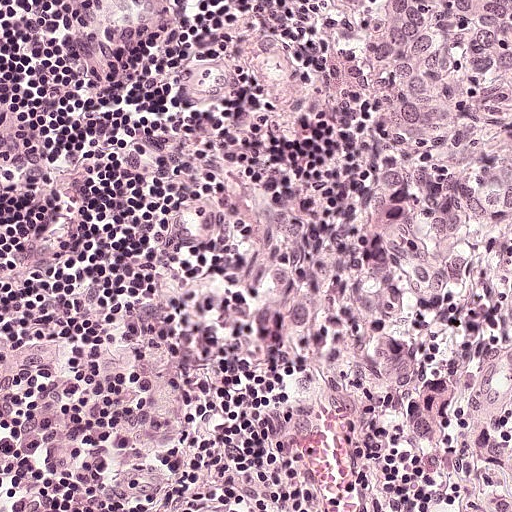
A 0.25-mm field of an H&E-stained sentinel lymph node from a breast-cancer patient (whole-slide image), shown at about 20×.
Question: Where is the metastatic tumour in this field? Give each region's outline as (x, y) pixel points.
Answer: Metastatic tumour outline, simplified to 15 points and listed clockwise in crop pixels (x, y): (511, 0), (511, 511), (450, 511), (452, 490), (366, 394), (300, 359), (280, 314), (254, 292), (250, 240), (274, 209), (326, 204), (367, 176), (362, 132), (320, 40), (320, 4).
The annotated tumour makes up about 35% of the crop.